Question: 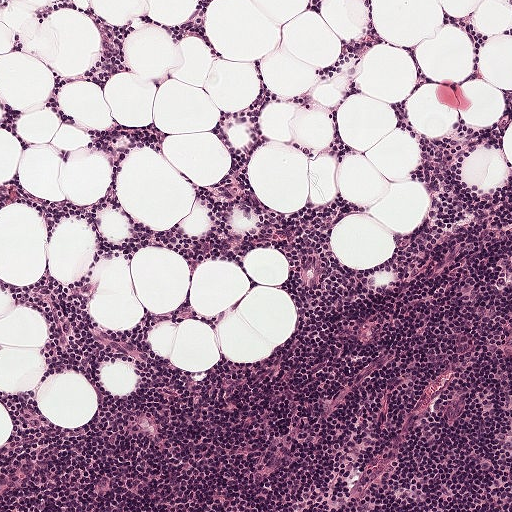
This is a crop of a whole-slide image: an H&E-stained breast-cancer sentinel lymph node section at roughly 10× magnification (the crop spans about 0.5 mm).
Roughly what share of this field is metastatic tumour?

Choices:
 (A) about 5% or less
 (B) about 50% or more
 (C) about 25% to 45%
 (D) none: no tumour is outlined
 (E) about 10% to 20%

Answer: (D) none: no tumour is outlined
No metastatic tumour is outlined in this field.